Image:
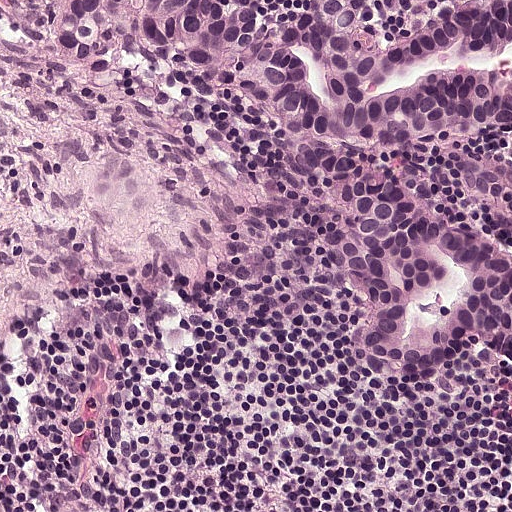
Lymph node section stained with H&E, from a whole-slide image of a breast-cancer sentinel node. Magnification about 20×, about 0.25 mm across the frame.
Question:
Which parts of this field are metastatic tumour?
Answer:
Boundaries of two metastatic tumour regions, simplified and listed clockwise, largest first: region 1: (50, 0), (341, 0), (366, 20), (414, 1), (511, 0), (511, 114), (425, 144), (364, 140), (354, 156), (378, 155), (511, 252), (511, 342), (458, 337), (430, 358), (338, 344), (334, 276), (271, 194), (256, 120), (180, 56), (86, 70), (51, 40); region 2: (462, 146), (472, 152), (480, 151), (498, 160), (511, 181), (511, 237), (494, 224), (482, 202), (453, 182), (440, 168), (448, 152), (455, 147).
The annotated tumour makes up about 35% of the crop.